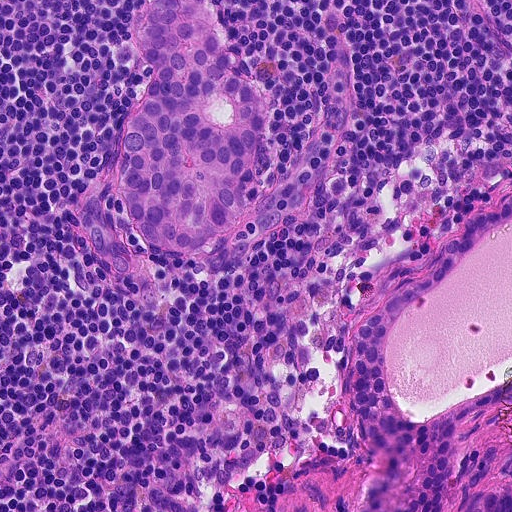
H&E-stained section of a sentinel lymph node (breast cancer), from a whole-slide image, viewed at about 20×: the field is about 0.23 mm across.
Boundaries of three metastatic tumour regions, simplified and listed clockwise, largest first: region 1: (511, 191), (511, 397), (454, 433), (449, 483), (421, 511), (360, 511), (382, 455), (352, 417), (356, 328), (378, 304), (426, 274), (445, 236), (458, 237), (466, 217); region 2: (155, 0), (212, 8), (229, 62), (238, 76), (270, 93), (252, 216), (213, 249), (196, 255), (162, 250), (136, 228), (120, 197), (122, 130), (152, 68), (130, 33), (132, 16); region 3: (511, 446), (511, 511), (457, 511), (458, 506), (472, 495), (490, 490), (506, 484), (500, 472), (506, 455).
The annotated tumour makes up about 25% of the crop.